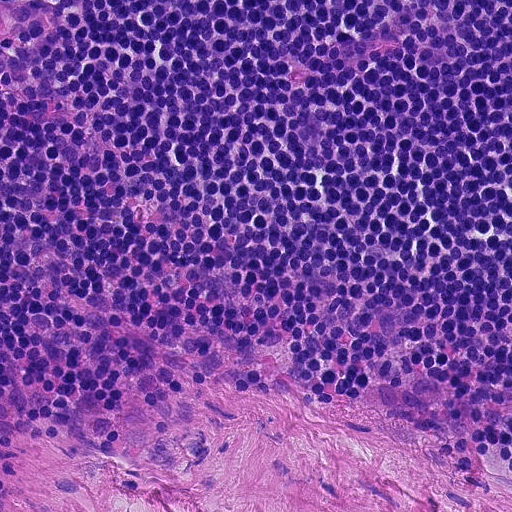
H&E-stained section of a sentinel lymph node (breast cancer), from a whole-slide image, viewed at about 20×: the field is about 0.23 mm across.
Question: Does this lymph node field contain metastatic tumour?
Answer: No, this field holds no outlined metastasis.